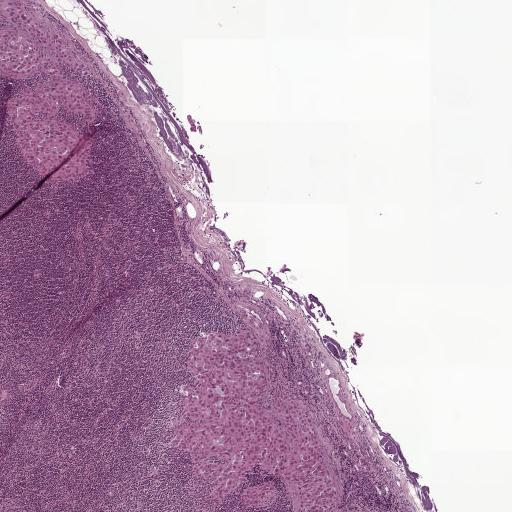
A 2.0-mm field of an H&E-stained sentinel lymph node from a breast-cancer patient (whole-slide image), shown at about 2.5×.
Question: Which parts of this field are metastatic tumour?
Answer: Three metastatic tumour regions, each outlined as a closed clockwise path in crop pixels (x, y), largest first: region 1: (254, 326), (271, 375), (260, 403), (293, 448), (273, 404), (286, 392), (303, 401), (340, 474), (343, 511), (298, 511), (296, 487), (259, 464), (251, 483), (224, 500), (213, 500), (215, 484), (195, 479), (167, 429), (181, 417), (179, 390), (194, 379), (184, 361), (195, 332); region 2: (0, 0), (17, 0), (87, 65), (87, 74), (78, 74), (49, 50), (69, 80), (88, 88), (95, 114), (90, 122), (64, 106), (56, 117), (89, 142), (95, 169), (82, 182), (45, 185), (16, 147), (6, 101), (52, 79), (40, 66), (24, 81), (0, 74), (0, 31), (13, 27); region 3: (270, 481), (276, 484), (276, 490), (256, 506), (250, 507), (241, 499), (242, 493), (247, 488).
Tumour covers about 10% of the frame.